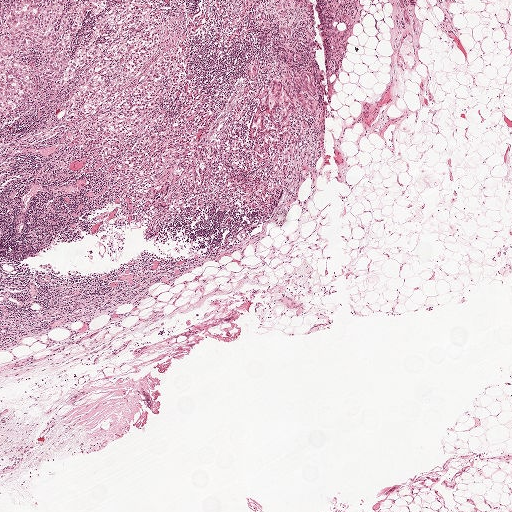
Lymph node section stained with H&E, from a whole-slide image of a breast-cancer sentinel node. Magnification about 2.5×, about 2.0 mm across the frame.
Metastatic tumour is annotated in this field.
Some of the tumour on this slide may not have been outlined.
The outlined metastatic tumour's edge, as a closed clockwise path of 11 points: (8, 59), (19, 60), (26, 65), (30, 71), (33, 83), (32, 98), (29, 101), (12, 106), (7, 115), (0, 115), (0, 62).
The annotated tumour makes up under 5% of the crop.